Question: 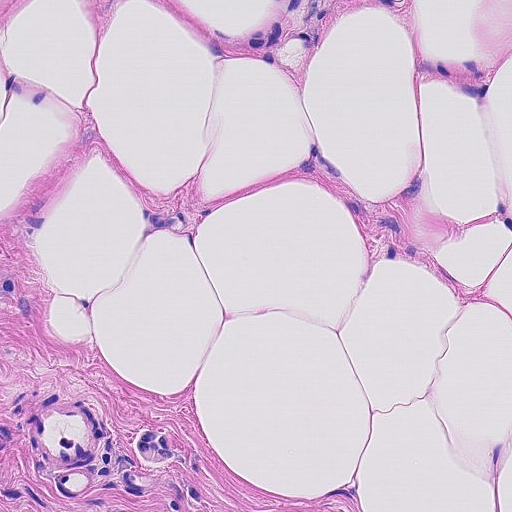
A 0.23-mm field of an H&E-stained sentinel lymph node from a breast-cancer patient (whole-slide image), shown at about 20×.
Roughly what share of this field is metastatic tumour?

Choices:
 (A) about 25% to 45%
 (B) about 50% or more
 (C) about 10% to 20%
 (D) about 5% or less
 (E) none: no tumour is outlined

Answer: (D) about 5% or less
About 5% of the field is tumour.
Metastatic tumour outline, simplified to 12 points and listed clockwise in crop pixels (x, y): (50, 382), (90, 388), (116, 420), (148, 412), (180, 434), (172, 472), (146, 502), (116, 508), (119, 511), (0, 511), (0, 389), (10, 392).